Image:
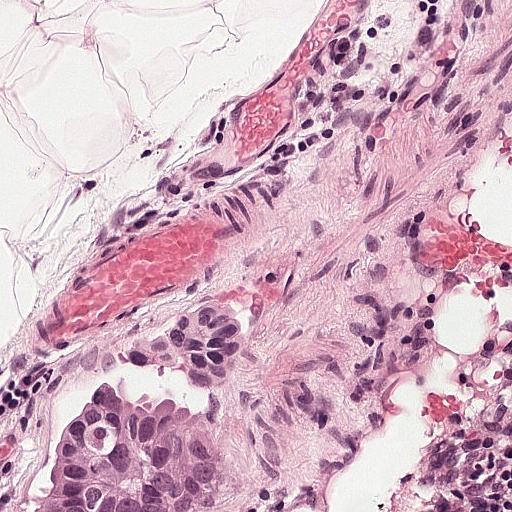
A 0.25-mm field of an H&E-stained sentinel lymph node from a breast-cancer patient (whole-slide image), shown at about 20×.
Question:
Is there metastatic carcinoma in this field?
Answer:
Yes.
Tumour region outline (a closed clockwise path, crop pixels): (234, 291), (251, 296), (250, 356), (239, 386), (246, 462), (228, 511), (31, 511), (84, 372), (96, 356), (187, 304).
About 15% of the image area is annotated as tumour.